This is a crop of a whole-slide image: an H&E-stained breast-cancer sentinel lymph node section at roughly 2.5× magnification (the crop spans about 2.0 mm).
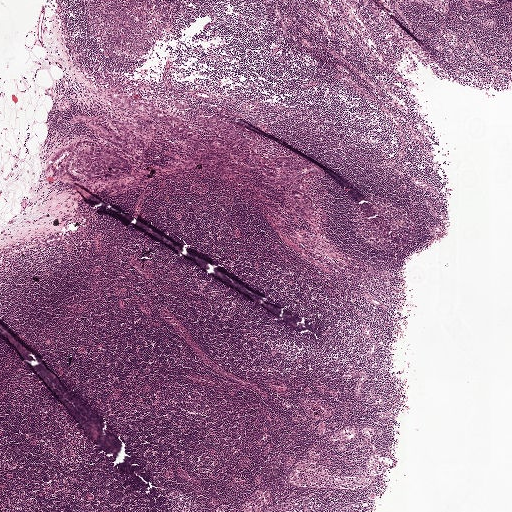
Six metastatic tumour regions, each outlined as a closed clockwise path in crop pixels (x, y), largest first: region 1: (85, 139), (98, 144), (126, 159), (131, 166), (130, 174), (111, 182), (94, 182), (75, 188), (53, 180), (47, 163), (56, 150), (74, 141); region 2: (218, 140), (236, 149), (257, 154), (266, 159), (284, 156), (303, 159), (318, 167), (324, 177), (308, 178), (304, 184), (304, 188), (313, 196), (320, 216), (311, 220), (301, 217), (294, 211), (290, 201), (291, 188), (270, 186), (258, 170), (216, 155), (207, 146), (207, 141); region 3: (99, 113), (108, 119), (127, 119), (134, 125), (135, 118), (145, 118), (150, 121), (153, 136), (149, 148), (139, 154), (141, 157), (139, 160), (134, 160), (117, 148), (96, 137), (83, 125), (69, 122), (70, 117), (76, 114); region 4: (111, 88), (155, 107), (171, 111), (190, 126), (195, 134), (194, 137), (186, 138), (172, 132), (150, 116), (130, 111), (107, 97), (107, 92); region 5: (214, 115), (253, 131), (259, 138), (258, 148), (253, 149), (240, 147), (218, 138), (200, 126), (197, 119), (198, 116); region 6: (176, 100), (180, 102), (181, 104), (183, 103), (186, 104), (189, 104), (189, 108), (181, 110), (178, 110), (175, 108), (173, 106), (173, 102).
About 5% of this field is tumour.